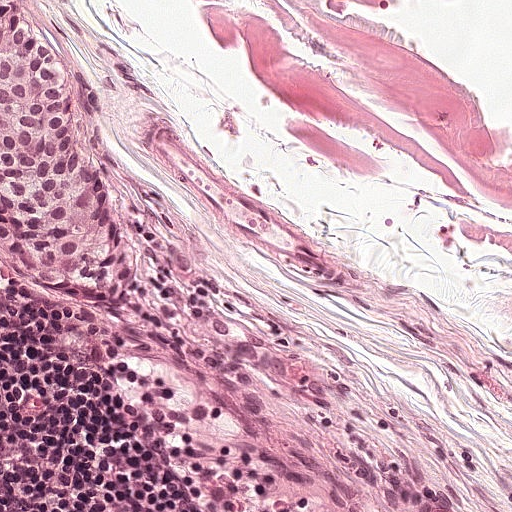
Lymph node section stained with H&E, from a whole-slide image of a breast-cancer sentinel node. Magnification about 20×, about 0.25 mm across the frame.
The outlined metastatic tumour's edge, as a closed clockwise path of 13 points: (0, 0), (11, 0), (61, 56), (100, 172), (124, 205), (137, 318), (125, 327), (94, 327), (78, 325), (56, 306), (34, 305), (12, 282), (2, 252).
About 10% of the image area is annotated as tumour.